A 2.0-mm field of an H&E-stained sentinel lymph node from a breast-cancer patient (whole-slide image), shown at about 2.5×.
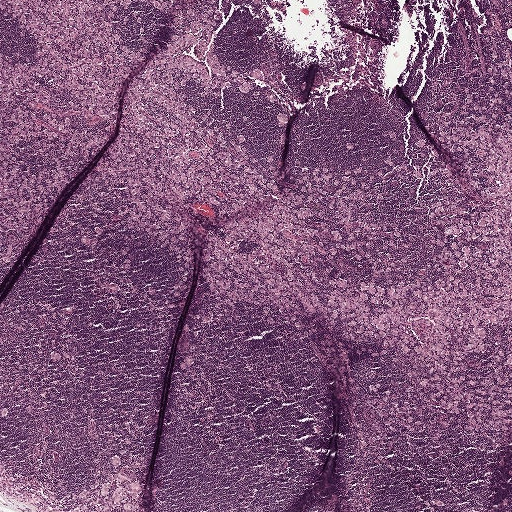
Metastatic tumour is annotated in this field.
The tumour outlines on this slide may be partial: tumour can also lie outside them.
The outlined metastatic tumour's edge, as a closed clockwise path of 39 points: (0, 0), (174, 0), (112, 19), (139, 60), (95, 169), (192, 0), (220, 0), (216, 58), (257, 92), (205, 100), (181, 82), (178, 101), (270, 168), (429, 154), (478, 197), (440, 139), (475, 97), (511, 118), (511, 438), (448, 414), (380, 337), (211, 300), (209, 227), (270, 209), (289, 172), (216, 215), (189, 200), (207, 223), (188, 223), (175, 297), (172, 253), (126, 229), (131, 194), (84, 162), (29, 224), (1, 223), (0, 56), (31, 63), (35, 46).
About 40% of the image area is annotated as tumour.